Lymph node section stained with H&E, from a whole-slide image of a breast-cancer sentinel node. Magnification about 10×, about 0.5 mm across the frame.
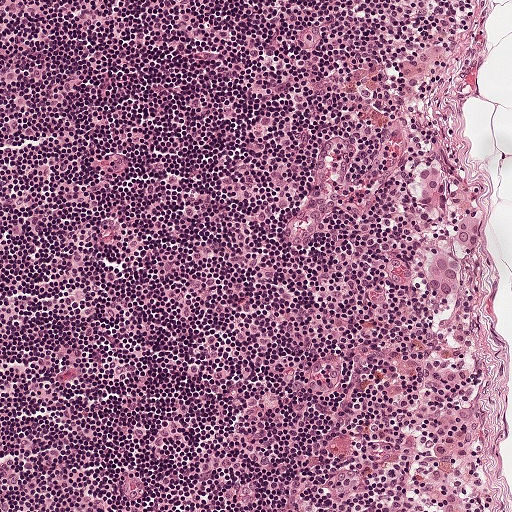
Question: Trace the edge of each tumour region in this crop, as (x, y) pixel points.
Answer: Outlines of two tumour regions, largest first (closed clockwise paths, crop pixels): region 1: (445, 153), (448, 168), (447, 192), (452, 203), (483, 216), (484, 232), (479, 247), (470, 251), (458, 248), (453, 239), (451, 225), (445, 215), (438, 211), (417, 210), (406, 199), (406, 194), (413, 175), (423, 160), (432, 154); region 2: (450, 245), (463, 259), (465, 266), (465, 283), (461, 299), (443, 307), (425, 307), (416, 300), (412, 286), (412, 274), (418, 259), (424, 250), (431, 246).
Under 5% of this field is tumour.